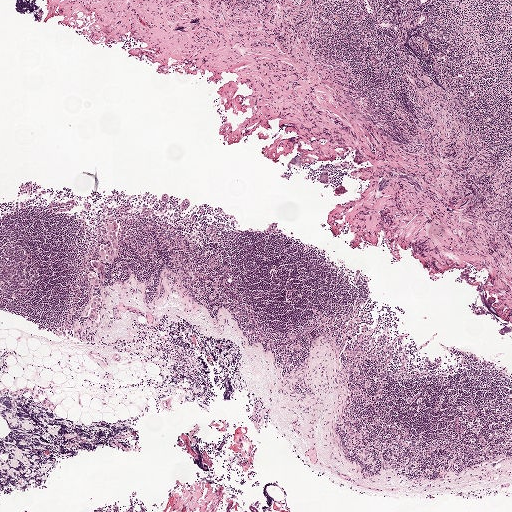
This is a crop of a whole-slide image: an H&E-stained breast-cancer sentinel lymph node section at roughly 2.5× magnification (the crop spans about 2.0 mm).
Question: Which parts of this field are metastatic tumour? Answer with the outline of each region, in pixels.
Answer: The outlined metastatic tumour's edge, as a closed clockwise path of 23 points: (116, 220), (118, 225), (116, 233), (118, 255), (114, 263), (106, 266), (107, 274), (105, 278), (93, 290), (93, 294), (100, 298), (100, 310), (95, 321), (91, 321), (87, 318), (90, 305), (87, 277), (92, 270), (92, 263), (98, 260), (101, 241), (104, 239), (104, 225).
The annotated tumour makes up under 5% of the crop.